Lymph node section stained with H&E, from a whole-slide image of a breast-cancer sentinel node. Magnification about 2.5×, about 1.9 mm across the frame.
Question: 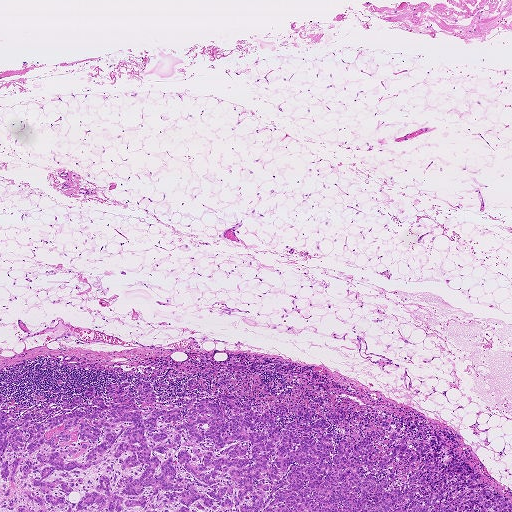
Roughly what share of this field is metastatic tumour?

Choices:
 (A) about 50% or more
 (B) about 10% to 20%
 (C) none: no tumour is outlined
 (D) about 5% or less
 (E) about 25% to 45%

Answer: (B) about 10% to 20%
The outlined metastatic tumour's edge, as a closed clockwise path of 36 points: (222, 378), (242, 406), (286, 406), (281, 432), (301, 419), (293, 405), (320, 396), (325, 416), (365, 411), (364, 436), (388, 420), (388, 446), (407, 435), (416, 453), (414, 442), (440, 436), (444, 462), (450, 448), (511, 505), (0, 511), (0, 408), (16, 418), (53, 396), (51, 416), (64, 394), (95, 406), (88, 388), (112, 400), (106, 385), (131, 381), (138, 403), (141, 380), (155, 394), (147, 418), (178, 399), (219, 405).
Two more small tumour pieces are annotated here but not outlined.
About 20% of the field is tumour.